Lymph node section stained with H&E, from a whole-slide image of a breast-cancer sentinel node. Magnification about 2.5×, about 2.0 mm across the frame.
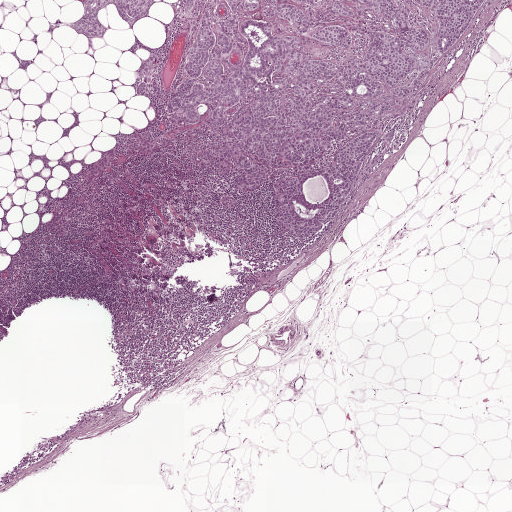
Boundaries of four metastatic tumour regions, simplified and listed clockwise, largest first: region 1: (206, 0), (398, 0), (430, 36), (426, 52), (404, 51), (416, 66), (403, 86), (430, 70), (412, 108), (348, 131), (316, 162), (394, 128), (392, 142), (378, 139), (364, 159), (386, 156), (362, 169), (309, 239), (277, 226), (274, 186), (309, 174), (308, 174), (269, 178), (259, 193), (238, 193), (235, 172), (221, 178), (182, 155), (191, 138), (212, 142), (204, 123), (210, 104), (199, 104), (201, 119), (168, 121), (163, 100), (189, 79), (185, 61); region 2: (414, 0), (486, 0), (474, 14), (455, 43), (442, 54), (437, 64), (432, 66), (428, 62), (436, 47), (437, 23), (432, 12); region 3: (88, 0), (153, 0), (174, 5), (180, 0), (200, 0), (190, 16), (183, 16), (172, 6), (158, 3), (152, 6), (138, 23), (131, 26), (121, 16), (116, 3), (109, 3), (98, 12), (98, 19), (103, 24), (105, 31), (100, 36), (78, 34), (73, 29), (71, 22), (78, 19); region 4: (156, 58), (158, 79), (158, 93), (160, 98), (156, 91), (156, 69), (150, 73), (148, 87), (140, 95), (136, 95), (134, 84), (139, 70), (149, 59).
Tumour covers about 15% of the frame.